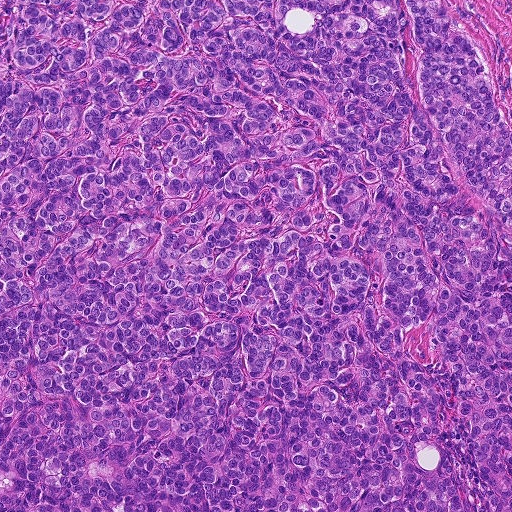
Lymph node section stained with H&E, from a whole-slide image of a breast-cancer sentinel node. Magnification about 10×, about 0.46 mm across the frame.
This field holds annotated metastatic tumour.
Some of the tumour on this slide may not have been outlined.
Metastatic tumour covers the whole field.
Over 95% of the image area is annotated as tumour.